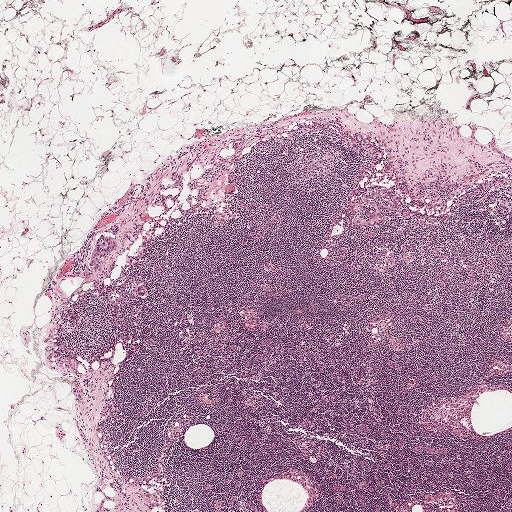
H&E-stained section of a sentinel lymph node (breast cancer), from a whole-slide image, viewed at about 2.5×: the field is about 2.0 mm across.
Outlines of two tumour regions, largest first (closed clockwise paths, crop pixels): region 1: (366, 194), (374, 194), (376, 203), (392, 208), (382, 210), (383, 214), (390, 216), (390, 218), (385, 223), (374, 225), (366, 224), (358, 225), (352, 223), (354, 214), (349, 204), (357, 198), (362, 198); region 2: (120, 223), (119, 244), (117, 250), (107, 258), (102, 268), (97, 271), (90, 271), (91, 254), (99, 233), (112, 224).
Under 5% of this field is tumour.